Lymph node section stained with H&E, from a whole-slide image of a breast-cancer sentinel node. Magnification about 10×, about 0.5 mm across the frame.
Image:
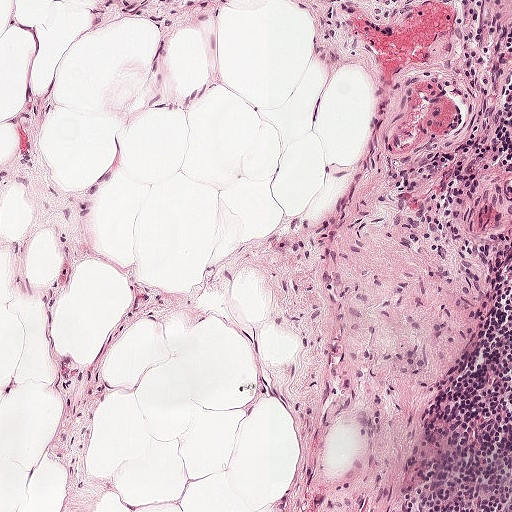
Question:
Does this lymph node field contain metastatic tumour?
Answer:
No. No metastatic tumour is outlined in this field.